H&E-stained section of a sentinel lymph node (breast cancer), from a whole-slide image, viewed at about 40×: the field is about 0.13 mm across.
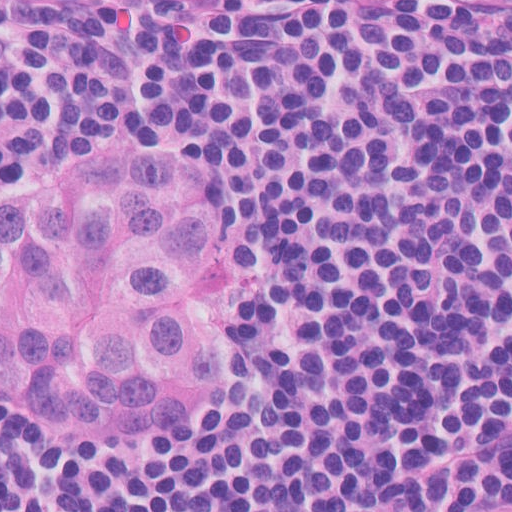
Boundaries of three metastatic tumour regions, simplified and listed clockwise, largest first: region 1: (0, 154), (170, 158), (294, 175), (289, 392), (77, 456), (0, 422); region 2: (0, 0), (511, 0), (511, 65), (371, 44), (143, 44), (0, 31); region 3: (511, 459), (511, 511), (401, 511), (414, 484).
About 40% of this field is tumour.